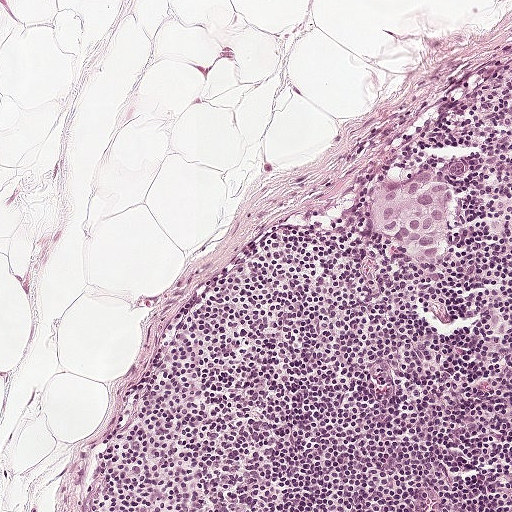
H&E-stained section of a sentinel lymph node (breast cancer), from a whole-slide image, viewed at about 10×: the field is about 0.5 mm across.
Metastatic tumour outline, simplified to 15 points and listed clockwise in crop pixels (x, y): (422, 169), (432, 171), (449, 184), (449, 201), (441, 226), (442, 256), (438, 264), (427, 265), (417, 262), (396, 242), (385, 242), (366, 230), (373, 194), (382, 187), (414, 175).
Tumour covers under 5% of the frame.